Question: 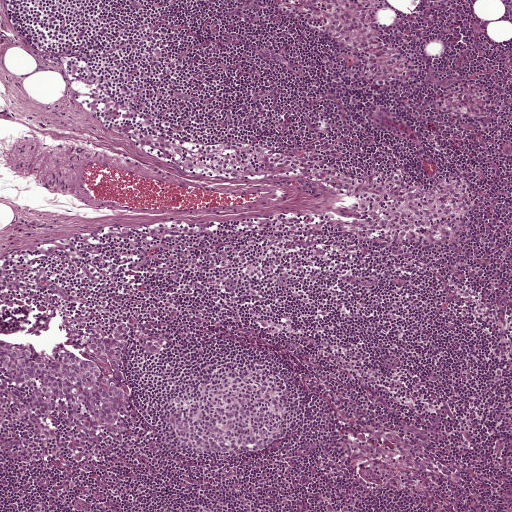
At roughly what magnification is this field shown?

Choices:
 (A) about 10×
 (B) about 2.5×
 (C) about 20×
 (D) about 40×
 (E) about 5×

Answer: (E) about 5×
A 1-mm field of an H&E-stained sentinel lymph node from a breast-cancer patient (whole-slide image), shown at about 5×.
The outlined metastatic tumour's edge, as a closed clockwise path of 18 points: (140, 320), (161, 338), (157, 356), (128, 337), (122, 373), (128, 420), (118, 434), (56, 416), (38, 421), (21, 387), (0, 384), (0, 338), (44, 351), (60, 342), (113, 375), (89, 335), (122, 321), (135, 328).
The annotated tumour makes up about 5% of the crop.